Image:
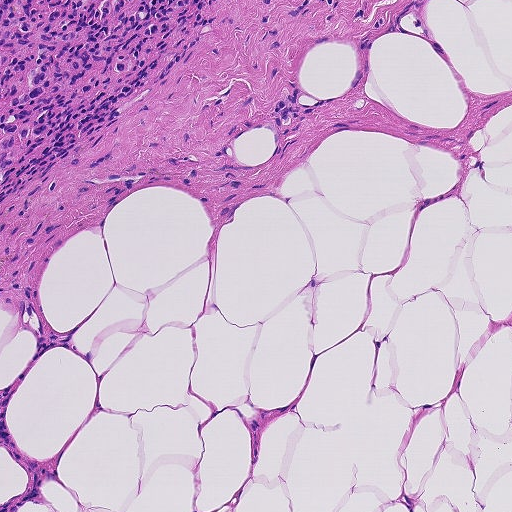
H&E-stained section of a sentinel lymph node (breast cancer), from a whole-slide image, viewed at about 10×: the field is about 0.46 mm across.
Question:
Is any metastatic breast cancer visible in this crop?
Answer:
Yes.
The outlined metastatic tumour's edge, as a closed clockwise path of 5 points: (0, 0), (226, 0), (172, 76), (109, 130), (0, 205).
The annotated tumour makes up about 10% of the crop.